Image:
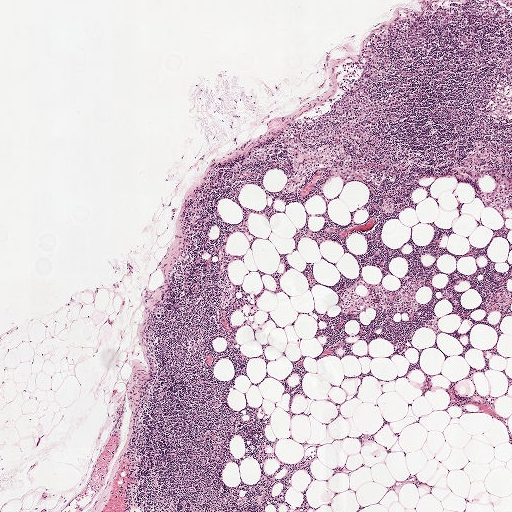
This is a crop of a whole-slide image: an H&E-stained breast-cancer sentinel lymph node section at roughly 2.5× magnification (the crop spans about 2.0 mm).
Question:
Does this lymph node field contain metastatic tumour?
Answer:
Yes.
Metastatic tumour outline, simplified to 22 points and listed clockwise in crop pixels (x, y): (437, 6), (457, 8), (459, 22), (429, 35), (425, 52), (416, 59), (418, 79), (412, 86), (410, 107), (386, 133), (385, 151), (380, 162), (366, 161), (339, 144), (296, 143), (290, 138), (290, 130), (311, 123), (337, 99), (355, 76), (365, 47), (386, 18).
About 5% of this field is tumour.

Image:
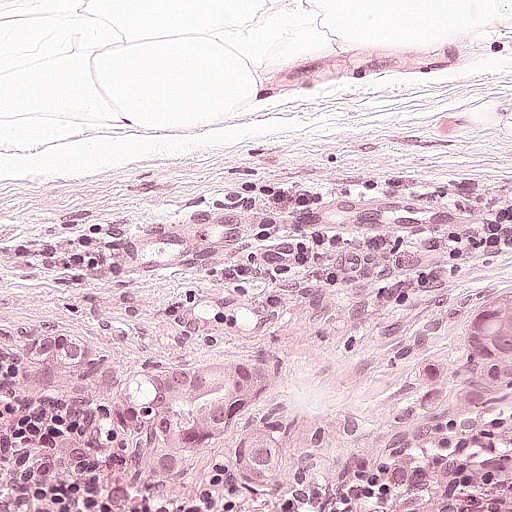
This is a crop of a whole-slide image: an H&E-stained breast-cancer sentinel lymph node section at roughly 20× magnification (the crop spans about 0.25 mm).
Question:
Does this lymph node field contain metastatic tumour?
Answer:
Yes.
Boundaries of two metastatic tumour regions, simplified and listed clockwise, largest first: region 1: (236, 344), (264, 352), (272, 360), (272, 400), (250, 415), (220, 465), (202, 483), (178, 495), (148, 495), (134, 490), (127, 466), (136, 442), (132, 396), (136, 372), (141, 364), (168, 358), (210, 370); region 2: (510, 304), (511, 408), (466, 425), (440, 459), (374, 484), (364, 480), (372, 454), (409, 388), (459, 356), (473, 327).
Tumour covers about 10% of the frame.

Image:
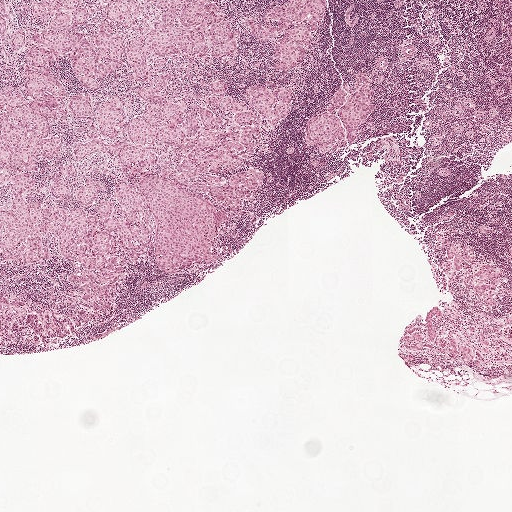
This is a crop of a whole-slide image: an H&E-stained breast-cancer sentinel lymph node section at roughly 2.5× magnification (the crop spans about 2.0 mm).
Question:
Does this lymph node field contain metastatic tumour?
Answer:
Yes.
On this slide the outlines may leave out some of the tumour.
Metastatic tumour outline, simplified to 21 points and listed clockwise in crop pixels (x, y): (0, 0), (326, 0), (298, 74), (274, 68), (276, 44), (246, 36), (214, 65), (240, 101), (266, 81), (295, 96), (238, 165), (264, 177), (243, 216), (220, 230), (215, 262), (163, 272), (152, 243), (103, 323), (46, 346), (21, 336), (0, 347).
About 30% of the image area is annotated as tumour.

Image:
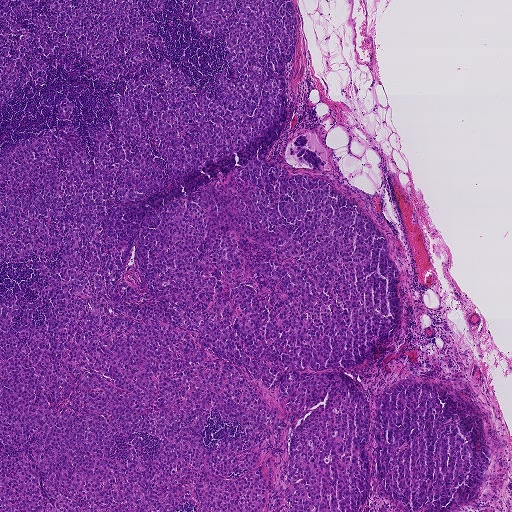
A 1.9-mm field of an H&E-stained sentinel lymph node from a breast-cancer patient (whole-slide image), shown at about 2.5×.
Question:
Does this lymph node field contain metastatic tumour?
Answer:
Yes.
Boundaries of two metastatic tumour regions, simplified and listed clockwise, largest first: region 1: (0, 0), (164, 0), (150, 57), (195, 88), (233, 73), (193, 0), (293, 0), (268, 162), (357, 201), (401, 276), (392, 339), (342, 370), (371, 425), (394, 383), (451, 388), (493, 453), (457, 511), (402, 511), (372, 475), (361, 510), (0, 511), (0, 297), (34, 302), (41, 274), (32, 255), (0, 265), (0, 154), (69, 124), (67, 97), (94, 162), (137, 75), (100, 83), (65, 48), (72, 70), (50, 60), (0, 109); region 2: (302, 134), (308, 138), (308, 142), (304, 146), (320, 156), (325, 162), (325, 166), (323, 170), (320, 170), (302, 164), (296, 158), (295, 155), (298, 152), (295, 149), (295, 153), (292, 155), (289, 153), (288, 149), (291, 147), (296, 146), (293, 144), (296, 138).
About 70% of the image area is annotated as tumour.